A 0.46-mm field of an H&E-stained sentinel lymph node from a breast-cancer patient (whole-slide image), shown at about 10×.
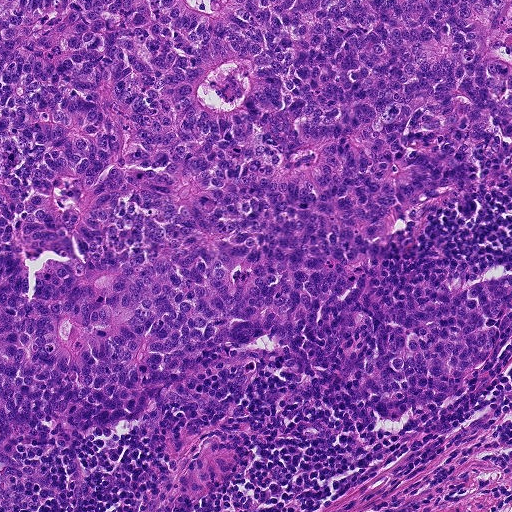
Tumour region outline (a closed clockwise path, crop pixels): (0, 0), (511, 0), (511, 185), (434, 210), (395, 256), (511, 257), (511, 336), (465, 392), (386, 421), (356, 403), (278, 403), (286, 369), (213, 372), (163, 393), (126, 428), (17, 447), (38, 493), (29, 508), (0, 503).
About 80% of this field is tumour.